This is a crop of a whole-slide image: an H&E-stained breast-cancer sentinel lymph node section at roughly 20× magnification (the crop spans about 0.25 mm).
Image:
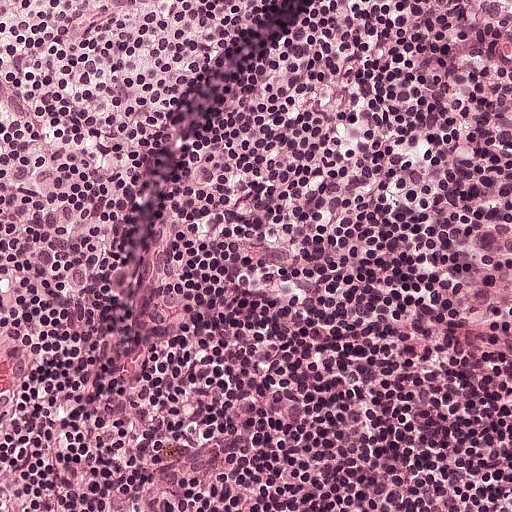
Question:
Is there metastatic carcinoma in this field?
Answer:
No: no metastatic tumour is outlined anywhere in this field.